Question: 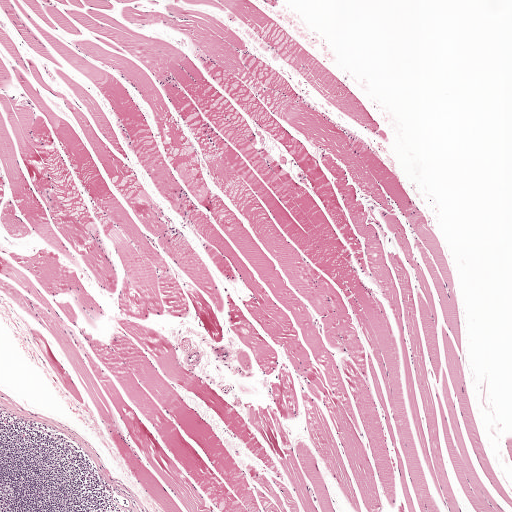
At roughly what magnification is this field shown?

Choices:
 (A) about 40×
 (B) about 20×
 (C) about 5×
 (D) about 2.5×
 (E) about 10×

Answer: (D) about 2.5×
Lymph node section stained with H&E, from a whole-slide image of a breast-cancer sentinel node. Magnification about 2.5×, about 2.0 mm across the frame.